Image:
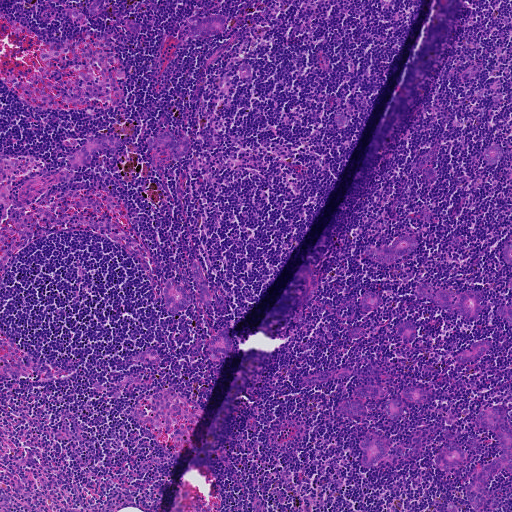
A 0.93-mm field of an H&E-stained sentinel lymph node from a breast-cancer patient (whole-slide image), shown at about 5×.
Question:
Where is the metastatic tumour in this field? Give each region's outline as (x, y) pixel points.
Answer:
Outlines of the eight largest metastatic tumour regions, each a closed clockwise path in crop pixels (x, y), largest first: region 1: (495, 406), (511, 410), (511, 418), (509, 421), (511, 425), (511, 474), (502, 468), (490, 478), (488, 483), (488, 499), (482, 507), (478, 511), (472, 509), (467, 498), (467, 487), (475, 474), (482, 466), (501, 456), (501, 446), (497, 435), (493, 431), (477, 426), (475, 421), (480, 412); region 2: (430, 282), (435, 292), (446, 289), (458, 294), (473, 290), (482, 293), (483, 298), (478, 318), (468, 318), (453, 311), (448, 312), (444, 310), (432, 300), (421, 296), (417, 293), (416, 288), (420, 284); region 3: (104, 135), (119, 138), (121, 142), (120, 147), (113, 154), (104, 150), (86, 165), (77, 168), (72, 168), (66, 160), (68, 155), (84, 144), (89, 136), (100, 137); region 4: (404, 234), (414, 238), (417, 242), (417, 247), (413, 251), (386, 266), (381, 265), (368, 256), (366, 252), (367, 247), (388, 247), (399, 236); region 5: (165, 131), (174, 135), (184, 134), (188, 137), (189, 142), (188, 152), (184, 156), (175, 159), (160, 151), (151, 154), (148, 145), (148, 140), (152, 136), (157, 136); region 6: (369, 384), (386, 388), (387, 393), (385, 398), (380, 400), (369, 398), (364, 400), (367, 410), (366, 416), (356, 416), (340, 414), (338, 410), (338, 405), (342, 402), (358, 399), (353, 394), (354, 389); region 7: (222, 15), (227, 18), (226, 28), (213, 36), (191, 38), (185, 28), (187, 18), (192, 16), (202, 18); region 8: (447, 430), (452, 433), (452, 439), (455, 443), (463, 449), (466, 459), (460, 468), (450, 470), (444, 470), (435, 466), (435, 458), (446, 440), (444, 435).
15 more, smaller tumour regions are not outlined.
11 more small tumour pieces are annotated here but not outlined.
About 5% of this field is tumour.